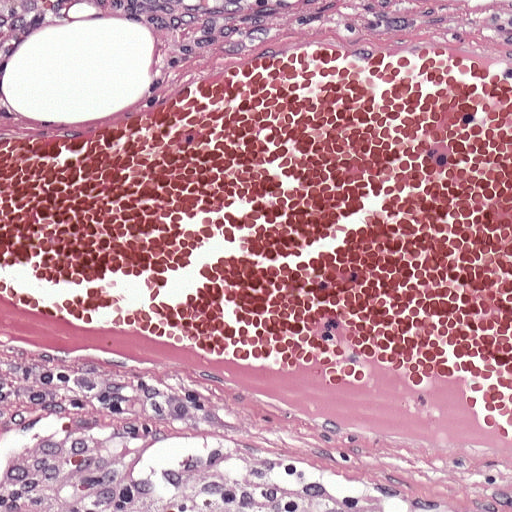
This is a crop of a whole-slide image: an H&E-stained breast-cancer sentinel lymph node section at roughly 20× magnification (the crop spans about 0.25 mm).